Image:
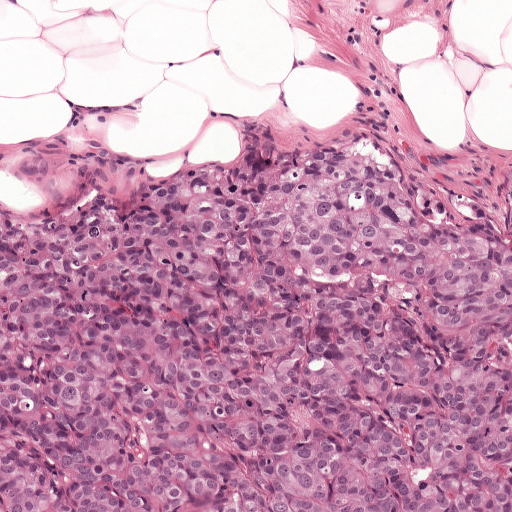
Lymph node section stained with H&E, from a whole-slide image of a breast-cancer sentinel node. Magnification about 10×, about 0.5 mm across the frame.
Question:
Outline the metastatic carcinoma in this image, as closed paths of (x, y) pixel coordinates.
Answer:
The outlined metastatic tumour's edge, as a closed clockwise path of 12 points: (272, 124), (369, 145), (352, 156), (452, 190), (511, 168), (511, 511), (0, 511), (0, 198), (60, 206), (106, 190), (154, 196), (225, 137).
About 65% of the image area is annotated as tumour.